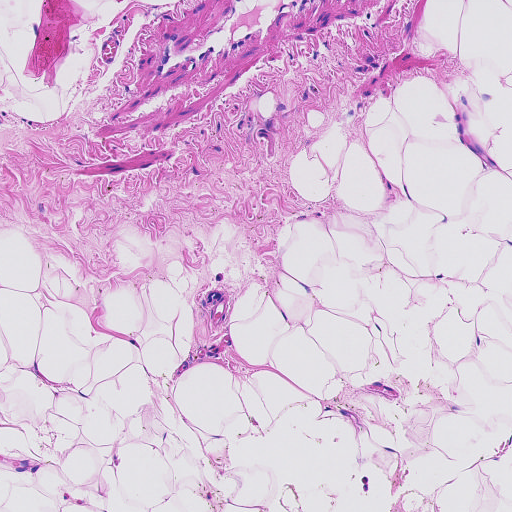
A 0.46-mm field of an H&E-stained sentinel lymph node from a breast-cancer patient (whole-slide image), shown at about 10×.